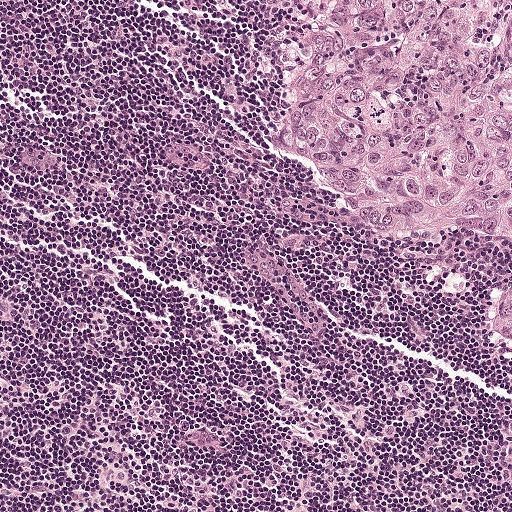
A 0.5-mm field of an H&E-stained sentinel lymph node from a breast-cancer patient (whole-slide image), shown at about 10×.
Three metastatic tumour regions, each outlined as a closed clockwise path in crop pixels (x, y), largest first: region 1: (511, 0), (511, 252), (398, 249), (282, 170), (264, 139), (307, 1); region 2: (511, 280), (511, 373), (497, 355), (481, 312), (482, 300), (487, 288); region 3: (240, 0), (291, 0), (282, 9), (260, 8).
About 20% of the image area is annotated as tumour.